Question: 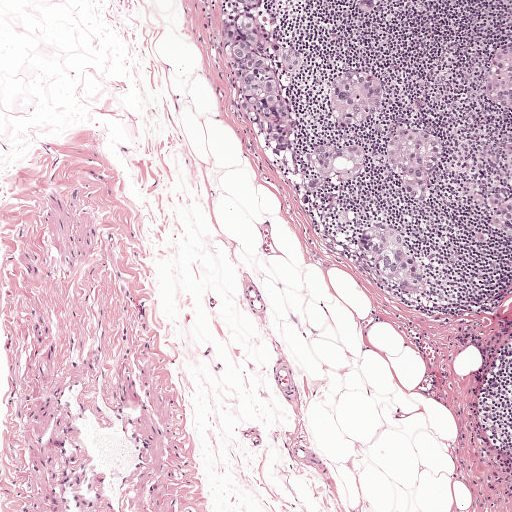
At roughly what magnification is this field shown?

Choices:
 (A) about 10×
 (B) about 40×
 (C) about 20×
 (D) about 2.5×
 (E) about 5×

Answer: (E) about 5×
This is a crop of a whole-slide image: an H&E-stained breast-cancer sentinel lymph node section at roughly 5× magnification (the crop spans about 1 mm).
Outlines of eight tumour regions, largest first (closed clockwise paths, crop pixels): region 1: (225, 0), (268, 0), (267, 4), (277, 15), (278, 34), (303, 56), (304, 63), (296, 73), (277, 70), (280, 88), (297, 122), (291, 152), (286, 154), (267, 149), (240, 115), (224, 46), (229, 21), (239, 14), (240, 7), (227, 7); region 2: (377, 221), (397, 224), (407, 233), (422, 263), (427, 276), (428, 291), (423, 295), (417, 295), (383, 279), (360, 263), (352, 251), (352, 235), (358, 229); region 3: (400, 127), (412, 127), (443, 140), (445, 153), (430, 176), (430, 198), (425, 205), (419, 207), (407, 203), (398, 183), (382, 168), (379, 160), (385, 140); region 4: (357, 141), (363, 141), (368, 145), (369, 158), (361, 178), (354, 184), (320, 191), (312, 209), (305, 209), (300, 205), (299, 198), (303, 184), (314, 176), (308, 164), (308, 154), (312, 147), (318, 143), (340, 145); region 5: (349, 69), (379, 79), (381, 86), (381, 94), (372, 114), (362, 124), (356, 125), (342, 125), (337, 122), (332, 112), (329, 93), (333, 80), (342, 72); region 6: (511, 40), (511, 107), (504, 106), (494, 99), (485, 82), (487, 68), (491, 56), (496, 50); region 7: (492, 192), (501, 192), (511, 195), (511, 234), (495, 229), (488, 230), (493, 234), (492, 241), (487, 243), (480, 243), (473, 240), (473, 234), (485, 230), (483, 224), (494, 214), (489, 209), (487, 196); region 8: (359, 0), (382, 0), (380, 10), (375, 15), (366, 16), (361, 14), (358, 9).
Tumour covers about 10% of the frame.
Question: 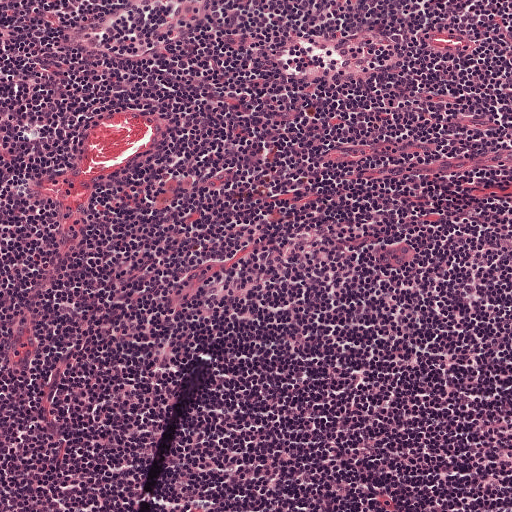
At roughly what magnification is this field shown?

Choices:
 (A) about 10×
 (B) about 2.5×
 (C) about 40×
 (D) about 20×
 (E) about 5×

Answer: (A) about 10×
Lymph node section stained with H&E, from a whole-slide image of a breast-cancer sentinel node. Magnification about 10×, about 0.5 mm across the frame.
Question: 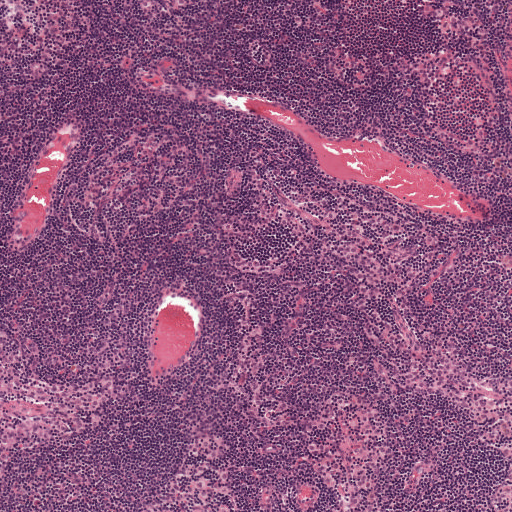
At roughly what magnification is this field shown?

Choices:
 (A) about 5×
 (B) about 10×
 (C) about 20×
 (D) about 2.5×
 (E) about 40×

Answer: (A) about 5×
A 1-mm field of an H&E-stained sentinel lymph node from a breast-cancer patient (whole-slide image), shown at about 5×.
Question: 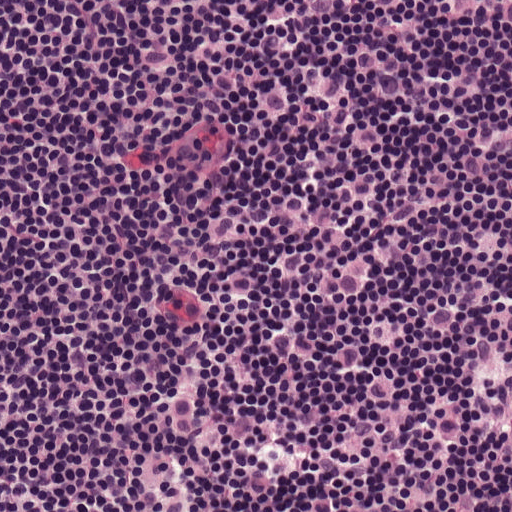
At roughly what magnification is this field shown?

Choices:
 (A) about 10×
 (B) about 5×
 (C) about 20×
 (D) about 40×
 (E) about 2.5×

Answer: (C) about 20×
This is a crop of a whole-slide image: an H&E-stained breast-cancer sentinel lymph node section at roughly 20× magnification (the crop spans about 0.25 mm).